H&E-stained section of a sentinel lymph node (breast cancer), from a whole-slide image, viewed at about 10×: the field is about 0.51 mm across.
Question: 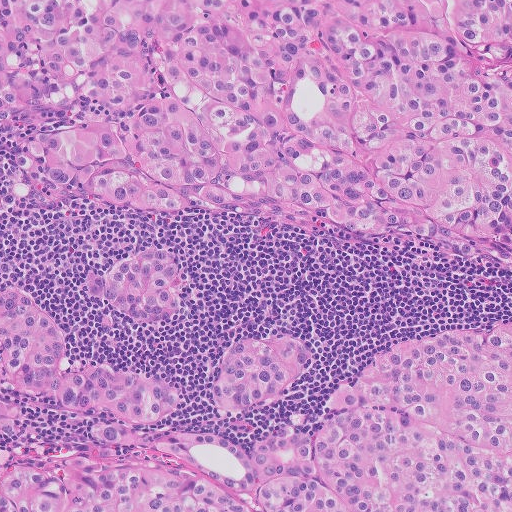
Estimate the proportion of this field that is metastatic tumour.

Choices:
 (A) none: no tumour is outlined
 (B) about 10% to 20%
 (C) about 25% to 45%
 (D) about 5% or less
 (E) about 50% or more

Answer: (E) about 50% or more
About 80% of the field is tumour.
Outlines of four tumour regions, largest first (closed clockwise paths, crop pixels): region 1: (0, 0), (511, 0), (511, 262), (41, 205), (0, 214); region 2: (0, 259), (44, 284), (74, 330), (172, 380), (212, 420), (266, 417), (474, 319), (511, 314), (511, 511), (0, 511); region 3: (279, 320), (320, 344), (299, 395), (249, 417), (216, 418), (202, 384), (226, 334); region 4: (109, 251), (195, 256), (194, 311), (142, 326), (91, 304).